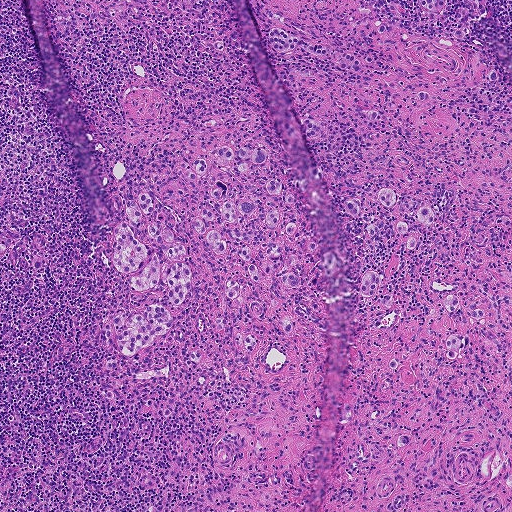
Lymph node section stained with H&E, from a whole-slide image of a breast-cancer sentinel node. Magnification about 5×, about 0.93 mm across the frame.
Question: Is there metastatic carcinoma in this field?
Answer: Yes.
The eight largest tumour regions' boundaries, simplified and listed clockwise, largest first: region 1: (144, 192), (154, 209), (143, 214), (141, 223), (161, 225), (186, 246), (191, 281), (180, 307), (168, 301), (168, 287), (156, 289), (174, 326), (151, 346), (125, 356), (115, 346), (105, 348), (100, 335), (116, 311), (130, 314), (130, 275), (111, 262), (113, 232), (128, 222), (123, 204); region 2: (279, 179), (294, 198), (291, 204), (278, 197), (278, 210), (300, 232), (291, 238), (279, 224), (270, 228), (266, 216), (273, 207), (257, 206), (261, 230), (251, 246), (280, 240), (283, 257), (296, 261), (290, 271), (300, 287), (289, 288), (265, 273), (262, 285), (256, 284), (246, 268), (251, 263), (240, 256), (225, 268), (191, 224), (198, 203), (216, 211), (222, 202), (210, 195), (212, 183), (225, 182), (228, 200), (235, 202), (248, 196), (266, 199), (267, 180); region 3: (273, 27), (280, 28), (304, 42), (317, 44), (335, 52), (349, 53), (360, 60), (368, 55), (372, 57), (372, 62), (368, 64), (364, 61), (361, 62), (363, 68), (360, 74), (353, 74), (341, 68), (332, 57), (318, 57), (300, 48), (280, 52), (268, 45), (268, 31); region 4: (225, 145), (237, 150), (245, 146), (251, 149), (257, 146), (263, 147), (267, 152), (266, 158), (262, 163), (255, 164), (249, 161), (252, 169), (248, 174), (236, 175), (217, 168), (210, 154), (213, 149); region 5: (366, 270), (378, 274), (383, 286), (382, 292), (393, 294), (393, 306), (388, 310), (383, 307), (378, 302), (381, 296), (378, 294), (377, 288), (375, 294), (369, 297), (363, 296), (359, 290), (361, 277); region 6: (465, 0), (485, 0), (486, 13), (481, 16), (473, 16), (467, 19), (470, 32), (466, 38), (459, 39), (453, 37), (454, 30), (461, 30), (456, 18), (457, 11), (461, 6), (474, 9); region 7: (455, 334), (468, 336), (470, 342), (466, 347), (460, 346), (456, 358), (452, 361), (447, 357), (448, 350), (444, 342), (448, 336); region 8: (202, 158), (207, 161), (207, 168), (203, 173), (196, 174), (198, 179), (192, 180), (186, 178), (180, 167), (183, 161), (188, 164), (192, 169), (191, 163), (196, 159).
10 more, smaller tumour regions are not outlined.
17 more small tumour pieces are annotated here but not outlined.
About 10% of this field is tumour.